Question: 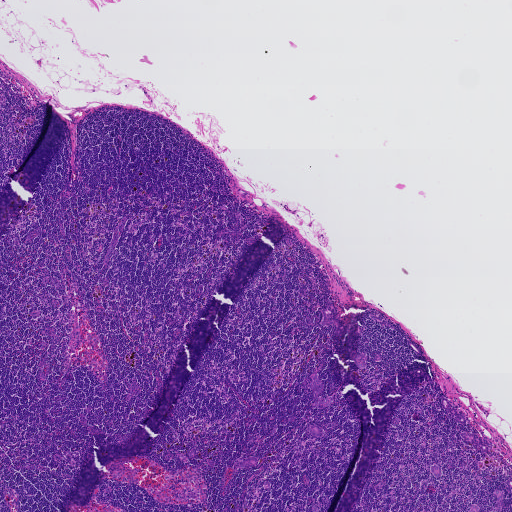
H&E-stained section of a sentinel lymph node (breast cancer), from a whole-slide image, viewed at about 2.5×: the field is about 1.9 mm across.
Roughly what share of this field is metastatic tumour?

Choices:
 (A) about 50% or more
 (B) about 10% to 20%
 (C) about 5% or less
 (D) about 25% to 45%
 (E) none: no tumour is outlined

Answer: (C) about 5% or less
The eight largest tumour regions' boundaries, simplified and listed clockwise, largest first: region 1: (316, 374), (318, 374), (320, 378), (324, 385), (324, 388), (318, 396), (323, 398), (323, 400), (332, 395), (333, 397), (333, 402), (330, 406), (322, 408), (315, 408), (314, 406), (313, 404), (319, 399), (317, 397), (315, 398), (312, 391), (308, 388), (308, 385), (311, 381), (313, 379), (312, 377); region 2: (330, 302), (333, 305), (336, 315), (341, 320), (341, 335), (336, 335), (335, 333), (336, 326), (335, 324), (330, 326), (322, 326), (321, 324), (323, 317), (321, 310), (327, 306); region 3: (464, 432), (474, 434), (479, 439), (489, 441), (492, 445), (490, 452), (489, 454), (478, 449), (475, 448), (459, 434); region 4: (444, 395), (449, 400), (453, 407), (456, 408), (458, 412), (465, 417), (466, 419), (465, 424), (461, 424), (456, 421), (447, 410), (442, 407), (441, 396); region 5: (256, 457), (258, 458), (258, 463), (251, 467), (240, 468), (237, 463), (240, 458); region 6: (365, 352), (367, 353), (367, 356), (366, 368), (364, 369), (359, 369), (356, 365), (353, 357); region 7: (312, 425), (315, 425), (320, 426), (325, 431), (325, 433), (323, 435), (318, 436), (310, 434), (307, 430), (308, 428); region 8: (370, 315), (372, 315), (379, 317), (391, 323), (394, 328), (392, 328), (382, 326), (378, 323), (374, 321), (371, 318).
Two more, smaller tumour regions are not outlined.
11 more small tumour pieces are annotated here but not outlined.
Under 5% of the field is tumour.
Question: 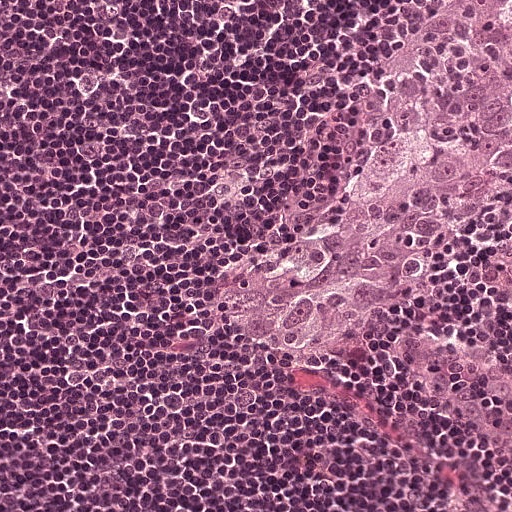
A 0.25-mm field of an H&E-stained sentinel lymph node from a breast-cancer patient (whole-slide image), shown at about 20×.
Roughly what share of this field is metastatic tumour?

Choices:
 (A) about 50% or more
 (B) none: no tumour is outlined
 (C) about 5% or less
 (D) about 10% to 20%
 (E) about 25% to 45%

Answer: (D) about 10% to 20%
About 20% of the field is tumour.
Metastatic tumour outline, simplified to 13 points and listed clockwise in crop pixels (x, y): (511, 0), (511, 188), (480, 211), (386, 332), (334, 362), (291, 358), (222, 319), (214, 288), (237, 261), (342, 190), (392, 119), (396, 73), (436, 2).
Question: 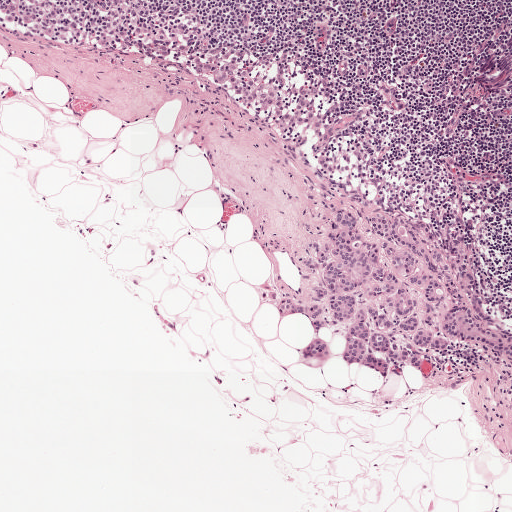
Lymph node section stained with H&E, from a whole-slide image of a breast-cancer sentinel node. Magnification about 5×, about 1 mm across the frame.
Roughly what share of this field is metastatic tumour?

Choices:
 (A) about 25% to 45%
 (B) about 50% or more
 (C) about 10% to 20%
 (D) about 5% or less
 (E) none: no tumour is outlined

Answer: (D) about 5% or less
One metastatic tumour region; its boundary, reduced to 24 corners and listed clockwise: (379, 212), (396, 213), (421, 222), (434, 233), (439, 250), (454, 273), (471, 273), (474, 281), (461, 291), (462, 300), (455, 304), (447, 302), (447, 294), (438, 307), (434, 324), (428, 326), (424, 321), (427, 304), (422, 296), (423, 288), (411, 286), (394, 271), (370, 224), (371, 215).
One more annotated tumour region covers about 5% of the frame and lies mostly in its bottom right.
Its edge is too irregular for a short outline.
About 5% of the field is tumour.
Question: 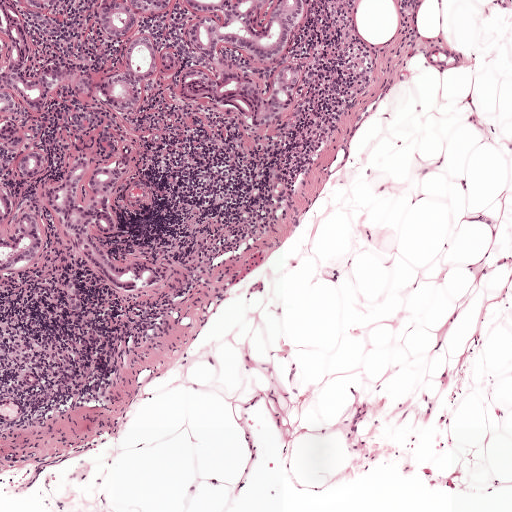
This is a crop of a whole-slide image: an H&E-stained breast-cancer sentinel lymph node section at roughly 5× magnification (the crop spans about 1 mm).
Roughly what share of this field is metastatic tumour?

Choices:
 (A) about 50% or more
 (B) about 5% or less
 (C) none: no tumour is outlined
 (D) about 25% to 45%
 (E) about 10% to 20%

Answer: (E) about 10% to 20%
About 20% of the field is tumour.
One metastatic tumour region; its boundary, reduced to 19 corners and listed clockwise: (0, 0), (314, 0), (316, 17), (295, 38), (306, 103), (284, 126), (261, 147), (206, 126), (176, 132), (150, 144), (115, 194), (120, 228), (107, 239), (116, 259), (164, 266), (160, 293), (129, 292), (55, 236), (0, 273).